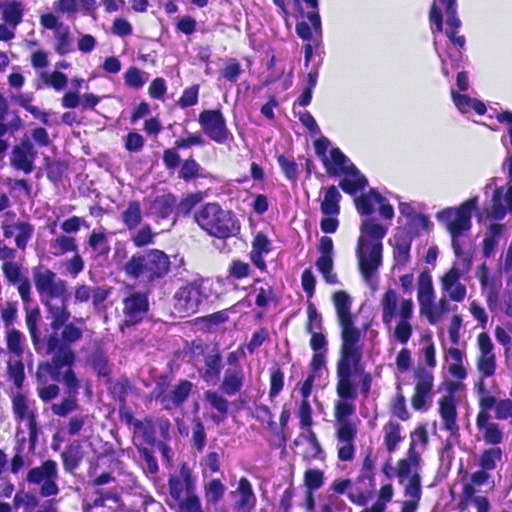
Lymph node section stained with H&E, from a whole-slide image of a breast-cancer sentinel node. Magnification about 40×, about 0.12 mm across the frame.
Question: Show where the tumour is in this image.
Answer: Three metastatic tumour regions, each outlined as a closed clockwise path in crop pixels (x, y), largest first: region 1: (206, 187), (261, 215), (260, 285), (202, 327), (134, 307), (160, 241); region 2: (0, 301), (13, 340), (13, 398), (10, 455), (0, 508); region 3: (72, 497), (117, 501), (128, 511), (43, 511), (47, 509).
The annotated tumour makes up about 5% of the crop.